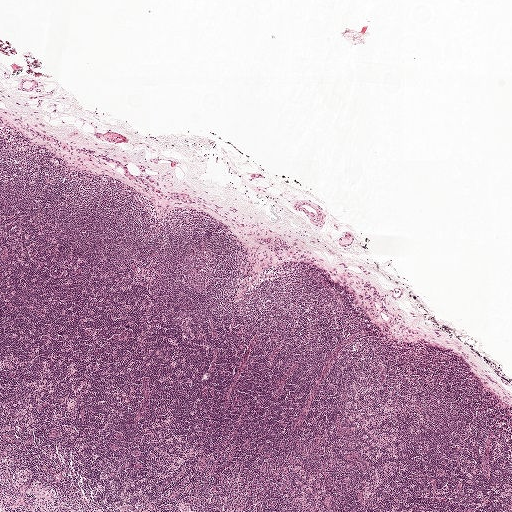
A 2.0-mm field of an H&E-stained sentinel lymph node from a breast-cancer patient (whole-slide image), shown at about 2.5×.